Question: 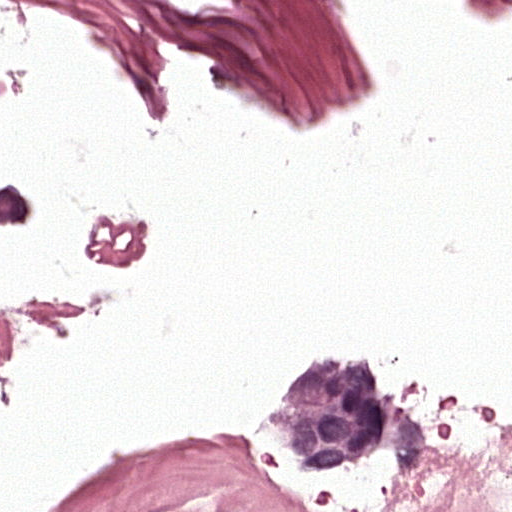
Which magnification is this H&E lymph node field most likely shown at?

Choices:
 (A) about 2.5×
 (B) about 40×
 (C) about 5×
 (D) about 20×
 (E) about 10×

Answer: (B) about 40×
This is a crop of a whole-slide image: an H&E-stained breast-cancer sentinel lymph node section at roughly 40× magnification (the crop spans about 0.12 mm).
The outlined metastatic tumour's edge, as a closed clockwise path of 7 points: (298, 347), (345, 347), (402, 372), (437, 449), (382, 467), (305, 468), (251, 413).
About 5% of the image area is annotated as tumour.